Question: 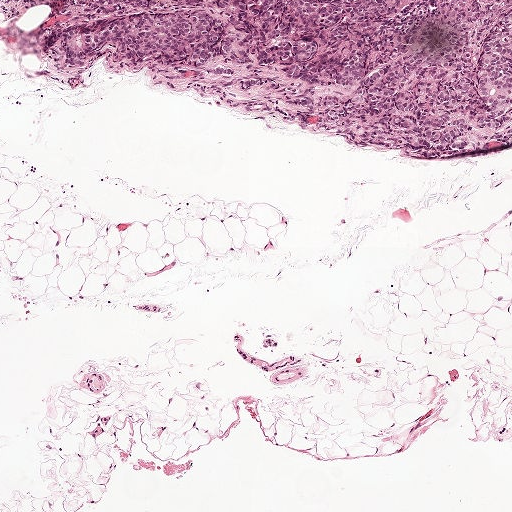
H&E-stained section of a sentinel lymph node (breast cancer), from a whole-slide image, viewed at about 5×: the field is about 1 mm across.
About how much of this crop is taken up by metastatic carcinoma?

Choices:
 (A) none: no tumour is outlined
 (B) about 5% or less
 (C) about 50% or more
 (D) about 10% to 20%
 (E) about 25% to 45%

Answer: (D) about 10% to 20%
About 15% of the field is tumour.
Metastatic tumour outline, simplified to 19 points and listed clockwise in crop pixels (x, y): (164, 0), (416, 0), (393, 21), (410, 30), (444, 0), (511, 0), (511, 138), (476, 131), (427, 150), (338, 137), (272, 89), (235, 88), (240, 64), (233, 78), (143, 72), (100, 53), (74, 71), (62, 67), (64, 31).